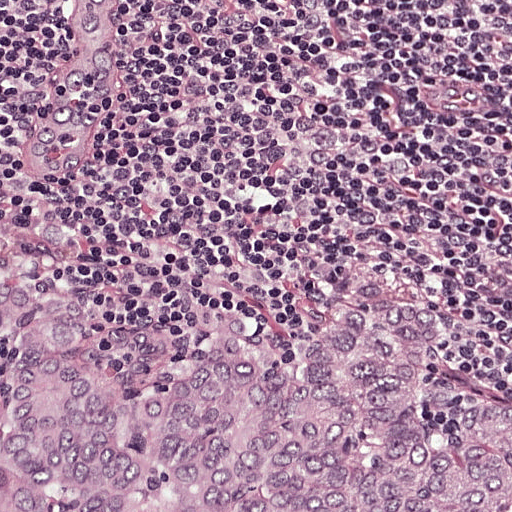
A 0.25-mm field of an H&E-stained sentinel lymph node from a breast-cancer patient (whole-slide image), shown at about 20×.
The outlined metastatic tumour's edge, as a closed clockwise path of 8 points: (362, 259), (434, 302), (511, 389), (511, 511), (0, 511), (0, 275), (250, 314), (292, 309).
About 40% of the image area is annotated as tumour.